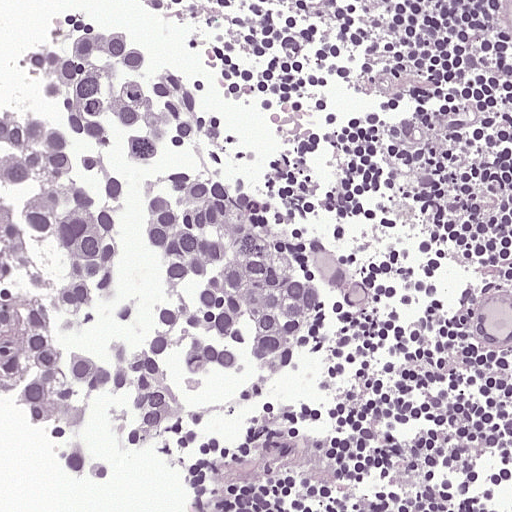
Lymph node section stained with H&E, from a whole-slide image of a breast-cancer sentinel node. Magnification about 20×, about 0.25 mm across the frame.
One metastatic tumour region; its boundary, reduced to 11 corners and listed clockwise: (78, 24), (119, 33), (154, 58), (320, 294), (321, 341), (265, 411), (115, 489), (71, 487), (0, 441), (0, 81), (32, 41).
The annotated tumour makes up about 40% of the crop.